Lymph node section stained with H&E, from a whole-slide image of a breast-cancer sentinel node. Magnification about 10×, about 0.46 mm across the frame.
Image:
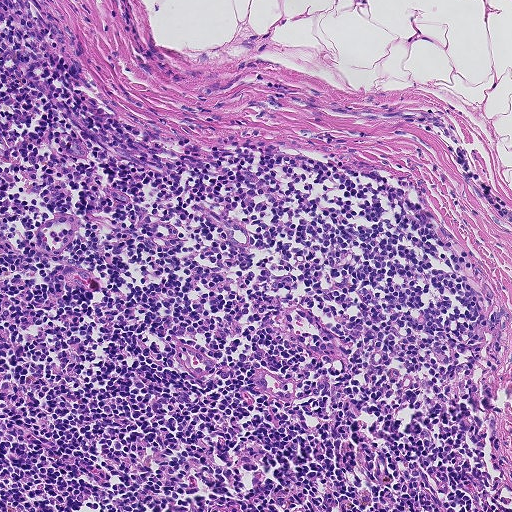
Question:
Is any metastatic breast cancer visible in this crop?
Answer:
No, this field holds no outlined metastasis.